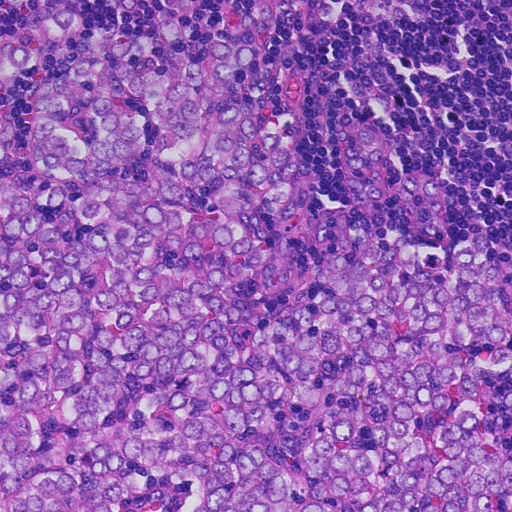
H&E-stained section of a sentinel lymph node (breast cancer), from a whole-slide image, viewed at about 20×: the field is about 0.23 mm across.
The outlined metastatic tumour's edge, as a closed clockwise path of 23 points: (53, 4), (82, 4), (97, 27), (183, 22), (260, 60), (262, 88), (306, 180), (287, 236), (238, 290), (264, 305), (292, 298), (324, 252), (350, 240), (466, 236), (511, 276), (511, 511), (0, 511), (0, 96), (23, 164), (32, 108), (73, 70), (78, 42), (43, 30).
The annotated tumour makes up about 75% of the crop.